Question: 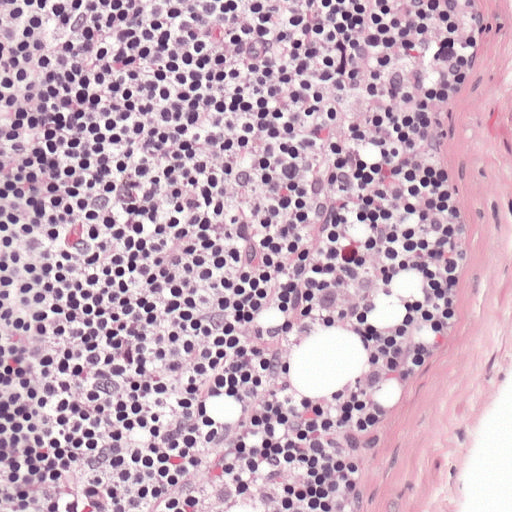
About what magnification does this crop show?

Choices:
 (A) about 20×
 (B) about 2.5×
 (C) about 40×
 (D) about 10×
 (E) about 5×

Answer: (A) about 20×
Lymph node section stained with H&E, from a whole-slide image of a breast-cancer sentinel node. Magnification about 20×, about 0.25 mm across the frame.